Question: 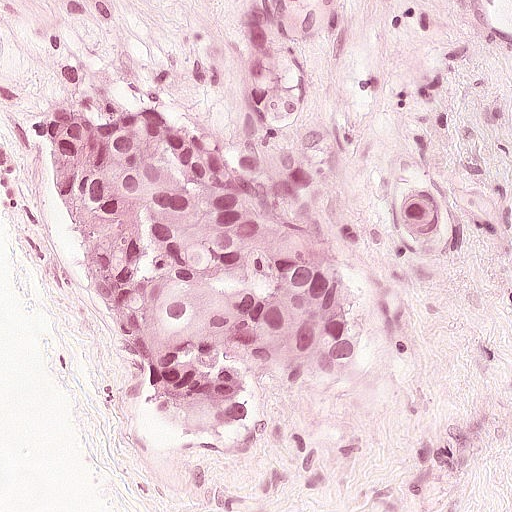
Lymph node section stained with H&E, from a whole-slide image of a breast-cancer sentinel node. Magnification about 20×, about 0.25 mm across the frame.
What fraction of the image area is metastatic tumour?

Choices:
 (A) about 5% or less
 (B) about 10% to 20%
 (C) about 25% to 45%
 (D) about 50% or more
 (E) none: no tumour is outlined

Answer: (C) about 25% to 45%
The outlined metastatic tumour's edge, as a closed clockwise path of 18 points: (140, 82), (250, 160), (294, 150), (318, 161), (322, 218), (360, 316), (349, 360), (282, 386), (248, 360), (222, 422), (194, 422), (162, 406), (114, 314), (58, 250), (29, 157), (40, 99), (60, 90), (96, 102).
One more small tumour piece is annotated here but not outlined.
About 30% of the field is tumour.